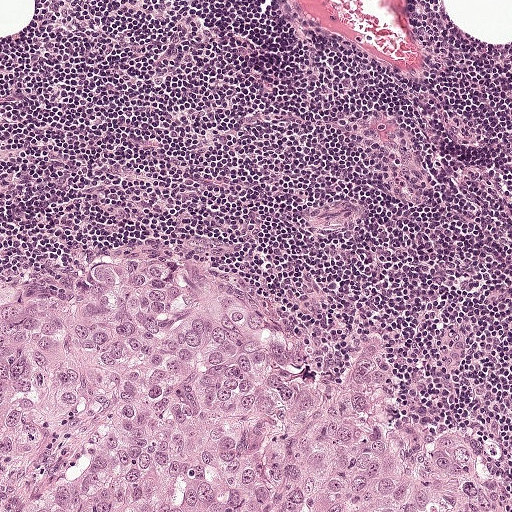
A 0.5-mm field of an H&E-stained sentinel lymph node from a breast-cancer patient (whole-slide image), shown at about 10×.
Tumour region outline (a closed clockwise path, crop pixels): (122, 253), (192, 269), (259, 307), (333, 385), (376, 331), (392, 414), (424, 438), (478, 438), (510, 511), (0, 511), (0, 279).
About 35% of the image area is annotated as tumour.